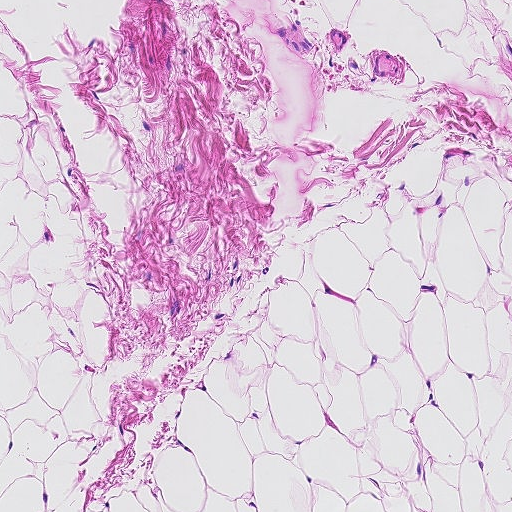
This is a crop of a whole-slide image: an H&E-stained breast-cancer sentinel lymph node section at roughly 10× magnification (the crop spans about 0.46 mm).
Question: Is there metastatic carcinoma in this field?
Answer: No, this field holds no outlined metastasis.